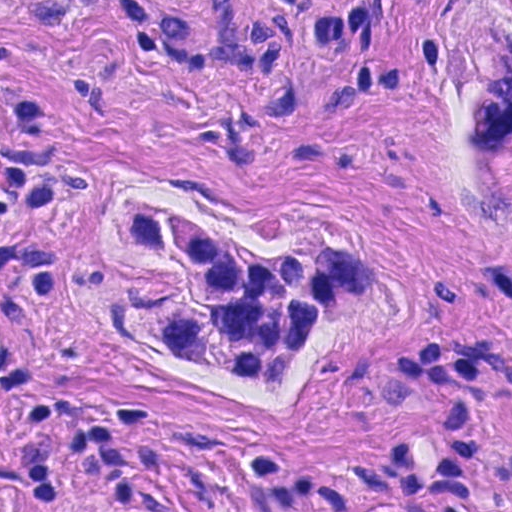
A 0.12-mm field of an H&E-stained sentinel lymph node from a breast-cancer patient (whole-slide image), shown at about 40×.
Boundaries of two metastatic tumour regions, simplified and listed clockwise, largest first: region 1: (138, 175), (259, 222), (387, 238), (417, 295), (311, 375), (267, 420), (147, 366), (94, 325), (73, 265), (99, 203); region 2: (0, 482), (26, 485), (132, 511), (0, 511).
About 20% of the image area is annotated as tumour.